Lymph node section stained with H&E, from a whole-slide image of a breast-cancer sentinel node. Magnification about 10×, about 0.46 mm across the frame.
Image:
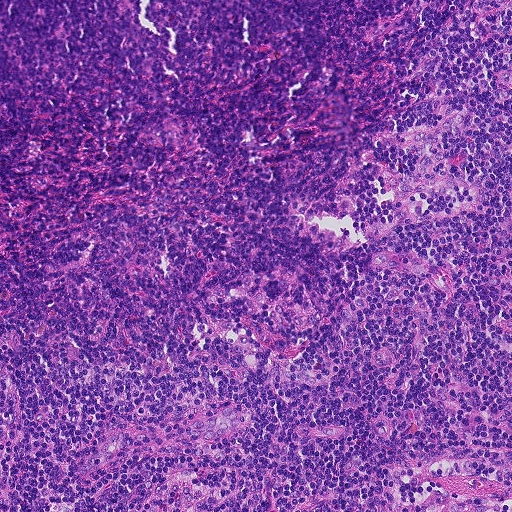
Question:
Is any metastatic breast cancer visible in this crop?
Answer:
No. No metastatic tumour is outlined in this field.